Question: 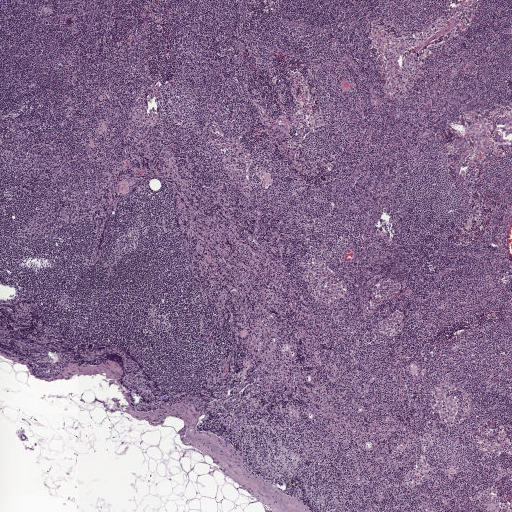
Which magnification is this H&E lymph node field most likely shown at?

Choices:
 (A) about 20×
 (B) about 5×
 (C) about 10×
 (D) about 2.5×
 (E) about 40×

Answer: (D) about 2.5×
Lymph node section stained with H&E, from a whole-slide image of a breast-cancer sentinel node. Magnification about 2.5×, about 2.0 mm across the frame.